Lymph node section stained with H&E, from a whole-slide image of a breast-cancer sentinel node. Magnification about 20×, about 0.23 mm across the frame.
Image:
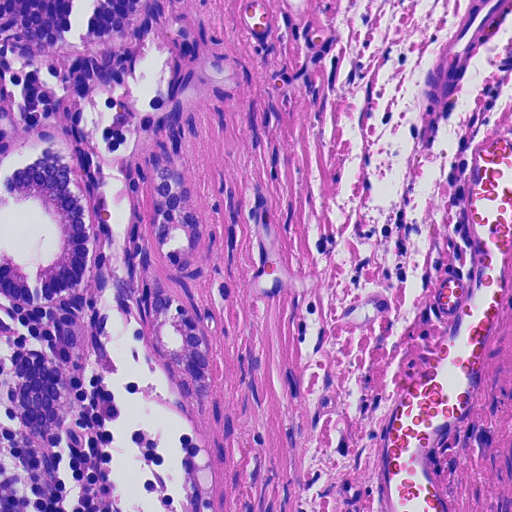
Question:
Which parts of this field are metastatic tumour?
Answer:
Four metastatic tumour regions, each outlined as a closed clockwise path in crop pixels (x, y), largest first: region 1: (52, 120), (96, 218), (97, 256), (74, 372), (74, 409), (60, 445), (38, 451), (22, 430), (6, 356), (16, 343), (49, 358), (56, 312), (2, 301), (0, 135); region 2: (0, 0), (163, 0), (167, 9), (158, 40), (172, 62), (174, 98), (168, 133), (135, 132), (136, 149), (118, 159), (93, 152), (76, 130), (81, 105), (32, 58), (0, 46); region 3: (153, 278), (194, 304), (208, 342), (210, 380), (194, 412), (146, 354); region 4: (157, 147), (185, 170), (194, 207), (200, 246), (189, 280), (162, 257), (146, 223), (148, 184).
About 20% of this field is tumour.